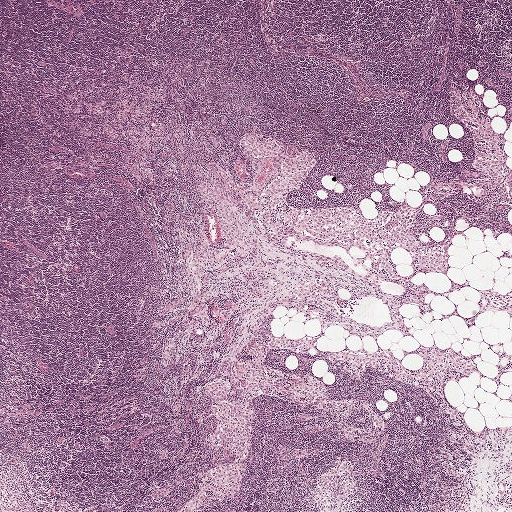
A 2.0-mm field of an H&E-stained sentinel lymph node from a breast-cancer patient (whole-slide image), shown at about 2.5×.
One metastatic tumour region; its boundary, reduced to 18 corners and listed clockwise: (204, 171), (225, 184), (235, 196), (242, 221), (246, 227), (248, 227), (242, 242), (235, 239), (228, 244), (224, 243), (221, 239), (219, 216), (211, 210), (204, 200), (193, 193), (198, 186), (198, 179), (195, 173).
Tumour covers under 5% of the frame.